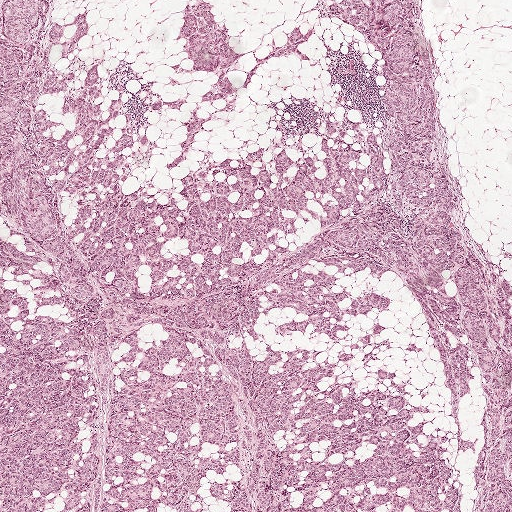
This is a crop of a whole-slide image: an H&E-stained breast-cancer sentinel lymph node section at roughly 2.5× magnification (the crop spans about 2.0 mm).
This field holds annotated metastatic tumour.
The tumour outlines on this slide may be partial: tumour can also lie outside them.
Metastatic tumour outline, simplified to 19 points and listed clockwise in crop pixels (x, y): (0, 0), (77, 0), (112, 51), (151, 76), (163, 96), (149, 156), (159, 175), (183, 127), (173, 47), (194, 0), (221, 0), (262, 53), (310, 0), (435, 0), (462, 171), (479, 231), (511, 278), (511, 511), (0, 511).
About 90% of the image area is annotated as tumour.